H&E-stained section of a sentinel lymph node (breast cancer), from a whole-slide image, viewed at about 10×: the field is about 0.5 mm across.
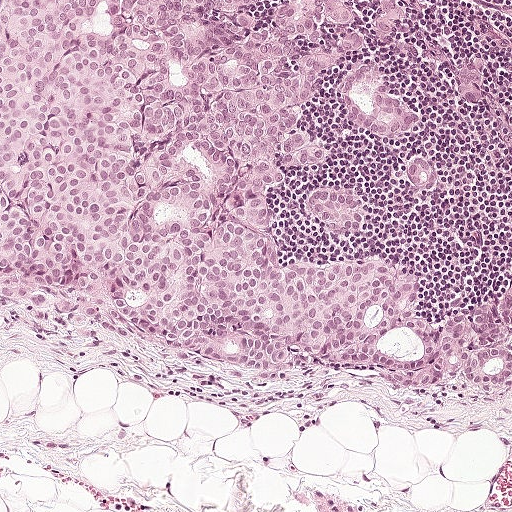
Two metastatic tumour regions, each outlined as a closed clockwise path in crop pixels (x, y), largest first: region 1: (0, 0), (403, 0), (411, 19), (380, 66), (421, 114), (422, 140), (386, 145), (346, 122), (345, 60), (332, 66), (307, 113), (328, 157), (271, 201), (278, 252), (335, 266), (390, 256), (430, 318), (511, 282), (511, 389), (445, 398), (261, 375), (94, 328), (40, 328), (1, 303); region 2: (333, 183), (354, 188), (352, 191), (356, 192), (363, 201), (367, 220), (367, 232), (360, 240), (343, 241), (333, 238), (313, 226), (304, 215), (304, 206), (310, 194), (317, 188), (326, 187).
Tumour covers about 55% of the frame.